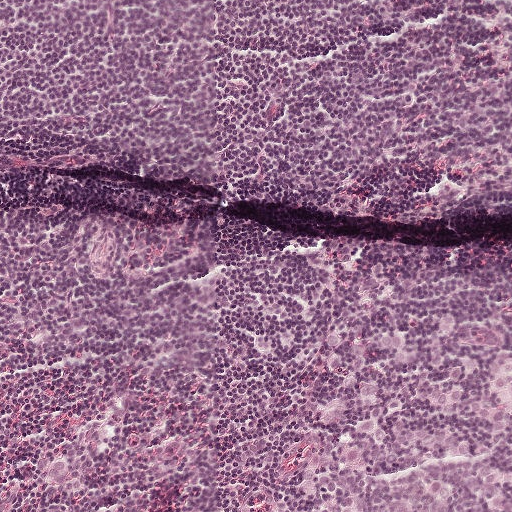
Lymph node section stained with H&E, from a whole-slide image of a breast-cancer sentinel node. Magnification about 10×, about 0.5 mm across the frame.
This field holds annotated metastatic tumour.
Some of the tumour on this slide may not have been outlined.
Tumour region outline (a closed clockwise path, crop pixels): (392, 326), (448, 326), (511, 340), (511, 511), (305, 511), (322, 478), (326, 422), (316, 391), (327, 349).
About 15% of the image area is annotated as tumour.